Lymph node section stained with H&E, from a whole-slide image of a breast-cancer sentinel node. Magnification about 10×, about 0.5 mm across the frame.
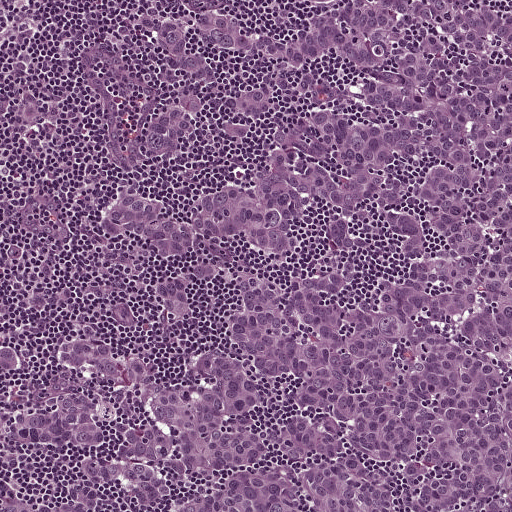
One metastatic tumour region; its boundary, reduced to 22 corners and listed clockwise: (511, 0), (511, 511), (0, 511), (0, 470), (74, 481), (5, 445), (57, 356), (0, 378), (0, 342), (188, 356), (86, 324), (174, 272), (85, 246), (85, 211), (132, 184), (183, 210), (270, 140), (218, 108), (174, 164), (142, 156), (180, 90), (158, 16).
About 80% of the image area is annotated as tumour.